Question: 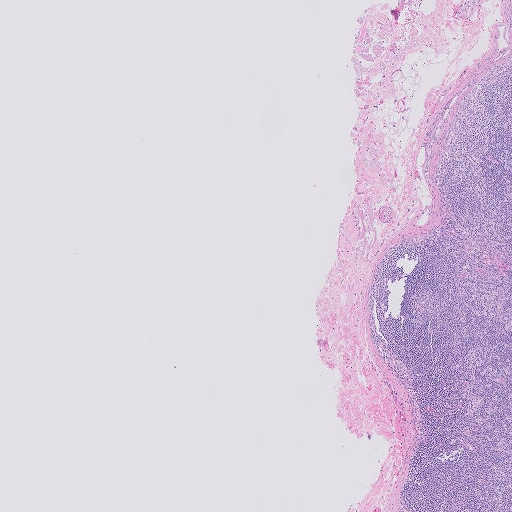
Which magnification is this H&E lymph node field most likely shown at?

Choices:
 (A) about 5×
 (B) about 40×
 (C) about 20×
 (D) about 2.5×
 (E) about 10×

Answer: (D) about 2.5×
A 2.0-mm field of an H&E-stained sentinel lymph node from a breast-cancer patient (whole-slide image), shown at about 2.5×.
Metastatic tumour outline, simplified to 15 points and listed clockwise in crop pixels (x, y): (441, 121), (443, 122), (443, 130), (434, 144), (432, 158), (429, 165), (428, 173), (429, 181), (427, 182), (423, 172), (424, 164), (426, 159), (427, 149), (436, 127), (439, 122).
Tumour covers under 5% of the frame.